Question: 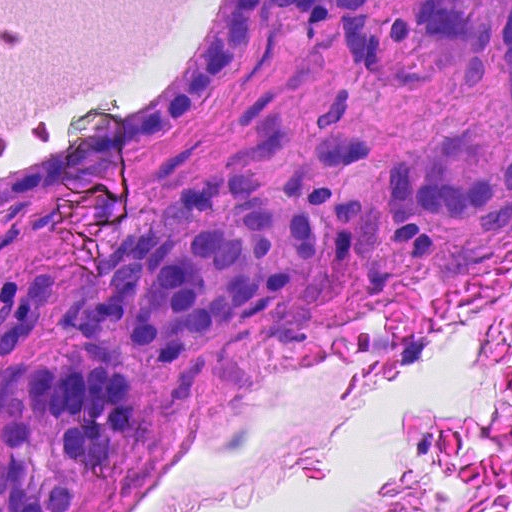
Which magnification is this H&E lymph node field most likely shown at?

Choices:
 (A) about 10×
 (B) about 2.5×
 (C) about 5×
 (D) about 40×
 (E) about 20×

Answer: (D) about 40×
This is a crop of a whole-slide image: an H&E-stained breast-cancer sentinel lymph node section at roughly 40× magnification (the crop spans about 0.12 mm).
Outlines of four tumour regions, largest first (closed clockwise paths, crop pixels): region 1: (240, 171), (320, 220), (320, 260), (309, 293), (191, 365), (157, 370), (124, 358), (140, 387), (141, 426), (126, 456), (95, 471), (71, 511), (0, 511), (0, 373), (71, 349), (61, 323), (91, 263), (207, 175); region 2: (0, 0), (408, 0), (336, 27), (299, 31), (266, 21), (188, 123), (0, 216); region 3: (410, 0), (511, 0), (511, 120), (478, 106), (451, 83), (460, 48), (417, 37), (407, 30); region 4: (511, 150), (511, 198), (460, 225), (418, 219), (404, 221), (387, 215), (386, 167), (392, 153), (418, 159), (428, 174), (462, 181).
About 40% of the image area is annotated as tumour.